Image:
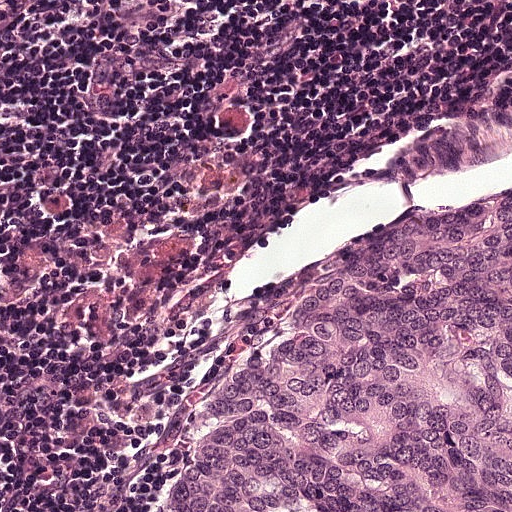
H&E-stained section of a sentinel lymph node (breast cancer), from a whole-slide image, viewed at about 20×: the field is about 0.25 mm across.
Question:
Which parts of this field are metastatic tumour? Answer with the outline of each region, in pixels.
Answer:
Boundaries of two metastatic tumour regions, simplified and listed clockwise, largest first: region 1: (511, 161), (511, 511), (136, 511), (182, 409), (241, 328); region 2: (511, 52), (511, 142), (478, 164), (434, 178), (395, 178), (375, 166), (374, 154), (394, 136), (406, 116), (436, 90).
About 35% of this field is tumour.